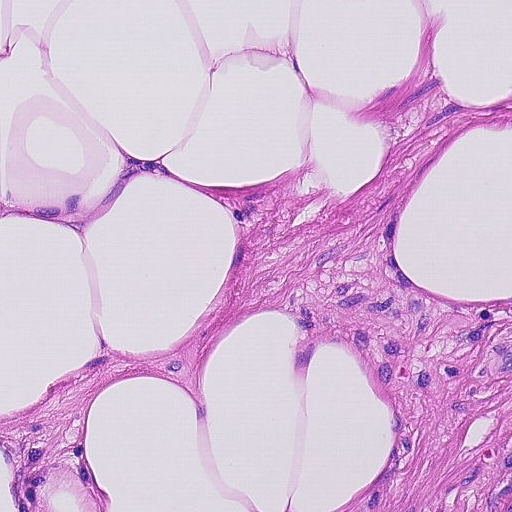
Lymph node section stained with H&E, from a whole-slide image of a breast-cancer sentinel node. Magnification about 20×, about 0.23 mm across the frame.